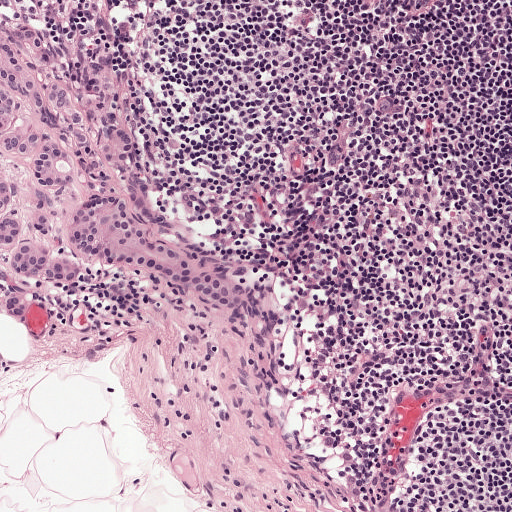
H&E-stained section of a sentinel lymph node (breast cancer), from a whole-slide image, viewed at about 10×: the field is about 0.5 mm across.
Boundaries of two metastatic tumour regions, simplified and listed clockwise, largest first: region 1: (0, 20), (41, 34), (51, 50), (61, 84), (91, 129), (126, 129), (132, 146), (106, 164), (108, 182), (94, 192), (78, 186), (77, 170), (60, 197), (52, 232), (39, 236), (32, 226), (38, 191), (29, 176), (31, 158), (0, 149); region 2: (0, 165), (17, 180), (4, 215), (18, 218), (24, 236), (42, 240), (55, 258), (68, 254), (62, 223), (71, 208), (104, 194), (135, 209), (170, 250), (220, 273), (244, 298), (235, 312), (155, 274), (103, 262), (85, 265), (70, 282), (18, 280), (25, 306), (15, 317), (0, 310).
Tumour covers about 10% of the frame.